H&E-stained section of a sentinel lymph node (breast cancer), from a whole-slide image, viewed at about 10×: the field is about 0.5 mm across.
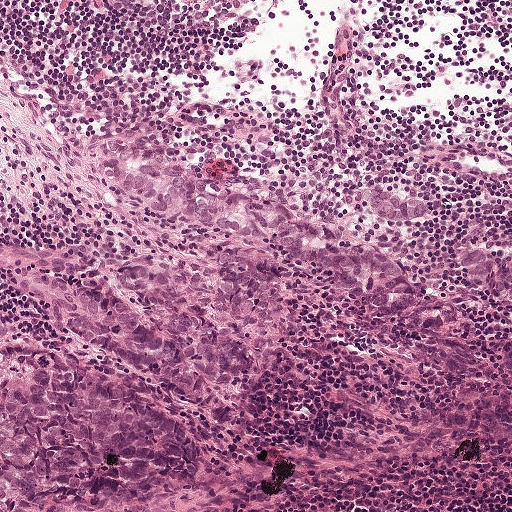
Six metastatic tumour regions, each outlined as a closed clockwise path in crop pixels (x, y), largest first: region 1: (71, 236), (107, 260), (181, 262), (210, 286), (214, 256), (252, 257), (273, 267), (287, 328), (268, 375), (229, 398), (236, 413), (230, 425), (209, 425), (141, 375), (57, 333), (22, 296), (0, 285), (0, 240); region 2: (13, 341), (66, 359), (139, 397), (194, 439), (198, 466), (188, 482), (139, 505), (0, 511), (0, 343); region 3: (116, 138), (180, 159), (294, 213), (326, 216), (358, 230), (398, 268), (431, 290), (452, 318), (450, 333), (417, 336), (362, 310), (274, 249), (238, 246), (194, 230), (137, 200), (102, 173), (102, 150); region 4: (478, 242), (497, 246), (506, 252), (511, 250), (511, 311), (479, 296), (472, 290), (466, 282), (460, 262), (466, 248); region 5: (378, 186), (394, 190), (399, 199), (405, 196), (415, 201), (428, 201), (429, 205), (428, 214), (418, 220), (405, 222), (399, 224), (387, 224), (374, 218), (364, 208), (366, 192); region 6: (511, 344), (511, 376), (502, 369), (499, 363), (498, 358), (498, 356), (501, 354), (502, 349), (503, 349), (504, 348), (508, 346), (509, 345).
About 30% of the image area is annotated as tumour.